Question: 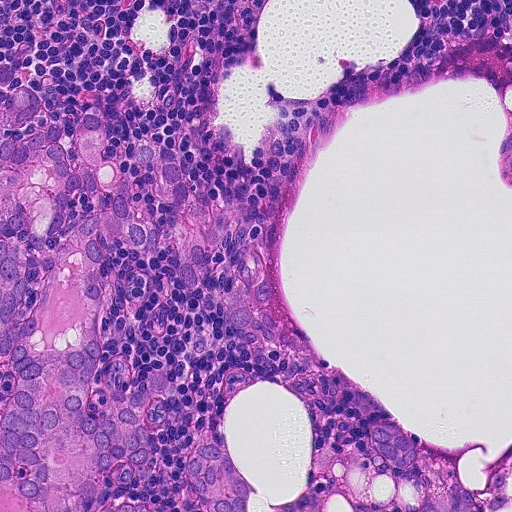
H&E-stained section of a sentinel lymph node (breast cancer), from a whole-slide image, viewed at about 20×: the field is about 0.23 mm across.
Estimate the proportion of this field that is metastatic tumour.

Choices:
 (A) about 5% or less
 (B) about 25% to 45%
 (C) none: no tumour is outlined
 (D) about 50% or more
 (E) about 10% to 20%

Answer: (B) about 25% to 45%
About 30% of the field is tumour.
Two metastatic tumour regions, each outlined as a closed clockwise path in crop pixels (x, y), largest first: region 1: (18, 78), (36, 89), (53, 128), (88, 106), (107, 114), (115, 132), (168, 160), (193, 195), (248, 222), (286, 346), (277, 354), (236, 336), (124, 243), (100, 298), (91, 401), (128, 400), (159, 368), (174, 382), (148, 413), (157, 454), (186, 455), (206, 432), (248, 476), (250, 511), (208, 511), (179, 465), (156, 465), (132, 490), (112, 486), (91, 511), (0, 511), (0, 415), (14, 392), (0, 360), (0, 83); region 2: (382, 420), (420, 434), (428, 453), (432, 495), (473, 494), (490, 472), (510, 466), (511, 511), (415, 511), (422, 488), (416, 467), (392, 467), (366, 432).